Question: 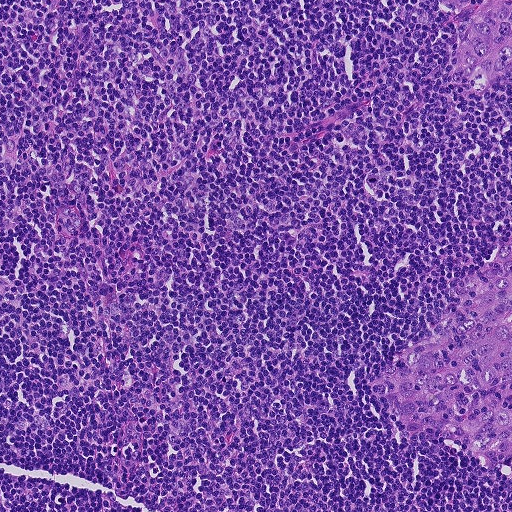
Lymph node section stained with H&E, from a whole-slide image of a breast-cancer sentinel node. Magnification about 10×, about 0.46 mm across the frame.
Roughly what share of this field is metastatic tumour?

Choices:
 (A) about 25% to 45%
 (B) about 50% or more
 (C) about 5% or less
 (D) none: no tumour is outlined
 (E) about 10% to 20%

Answer: (E) about 10% to 20%
About 10% of the field is tumour.
Outlines of two tumour regions, largest first (closed clockwise paths, crop pixels): region 1: (511, 234), (511, 479), (456, 451), (406, 444), (380, 402), (362, 384), (401, 346), (424, 338), (458, 278); region 2: (438, 0), (511, 0), (511, 75), (492, 88), (468, 85), (444, 77), (445, 60), (468, 16), (440, 10).